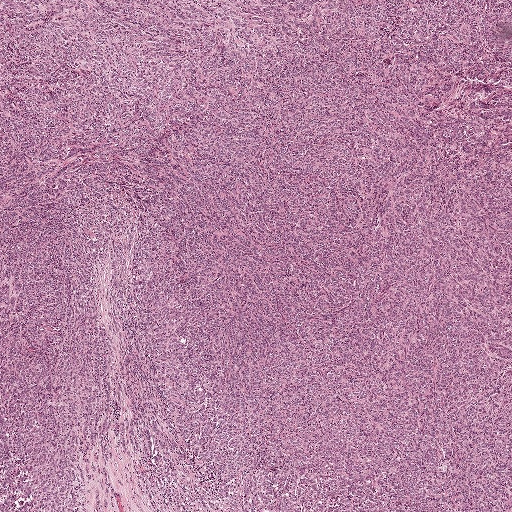
This is a crop of a whole-slide image: an H&E-stained breast-cancer sentinel lymph node section at roughly 2.5× magnification (the crop spans about 2.0 mm).
Metastatic tumour covers the whole field.
Tumour covers over 95% of the frame.